H&E-stained section of a sentinel lymph node (breast cancer), from a whole-slide image, viewed at about 10×: the field is about 0.5 mm across.
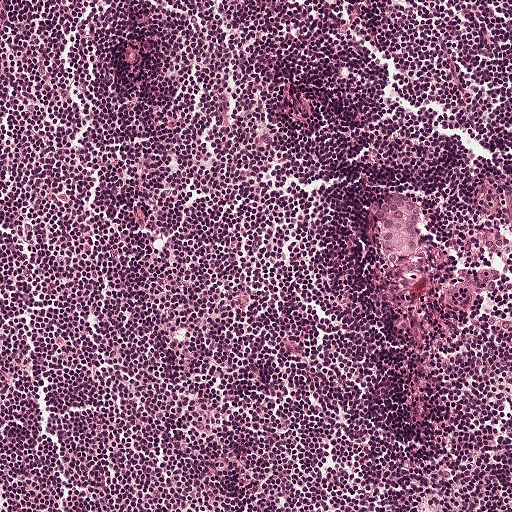
Metastatic tumour outline, simplified to 11 points and listed clockwise in crop pixels (x, y): (387, 190), (424, 200), (424, 216), (429, 224), (429, 242), (428, 248), (396, 268), (380, 262), (378, 230), (366, 212), (367, 198).
Under 5% of the image area is annotated as tumour.